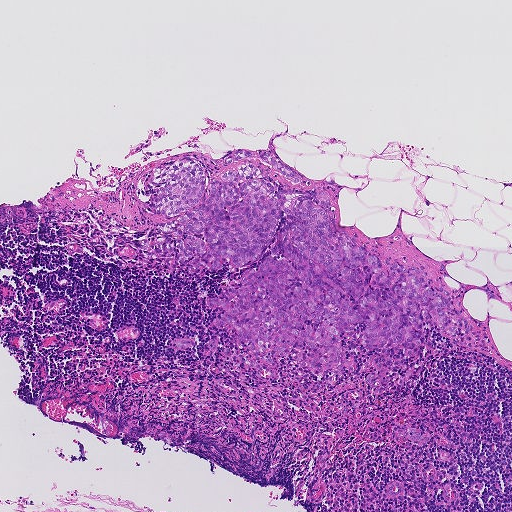
A 0.93-mm field of an H&E-stained sentinel lymph node from a breast-cancer patient (whole-slide image), shown at about 5×.
Question: Is there metastatic carcinoma in this field?
Answer: Yes.
Boundaries of six metastatic tumour regions, simplified and listed clockwise, largest first: region 1: (186, 157), (220, 180), (248, 163), (276, 190), (327, 193), (335, 228), (386, 273), (394, 261), (420, 266), (458, 290), (461, 316), (490, 351), (454, 345), (435, 321), (417, 356), (366, 348), (361, 323), (340, 336), (352, 372), (317, 375), (273, 350), (266, 364), (238, 332), (215, 326), (227, 311), (209, 304), (258, 261), (162, 268), (138, 244), (179, 215), (145, 208), (152, 170); region 2: (239, 149), (252, 151), (268, 150), (286, 165), (304, 176), (304, 179), (311, 182), (311, 186), (307, 186), (299, 184), (295, 186), (279, 172), (261, 161), (254, 158), (250, 160), (242, 159), (225, 166), (221, 164), (222, 160); region 3: (395, 426), (407, 426), (418, 431), (420, 434), (423, 436), (426, 433), (429, 434), (430, 437), (429, 441), (422, 443), (410, 441), (404, 436), (395, 434), (392, 431), (392, 427); region 4: (371, 354), (375, 354), (378, 356), (376, 359), (375, 363), (379, 362), (382, 364), (382, 367), (376, 372), (376, 376), (370, 385), (366, 385), (364, 382), (365, 378), (374, 368), (373, 365), (369, 358); region 5: (236, 354), (241, 354), (261, 366), (260, 374), (256, 374), (257, 369), (248, 367), (240, 362), (237, 359); region 6: (189, 339), (193, 341), (195, 345), (185, 349), (180, 349), (173, 345), (173, 340).
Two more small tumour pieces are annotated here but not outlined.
Tumour covers about 15% of the frame.